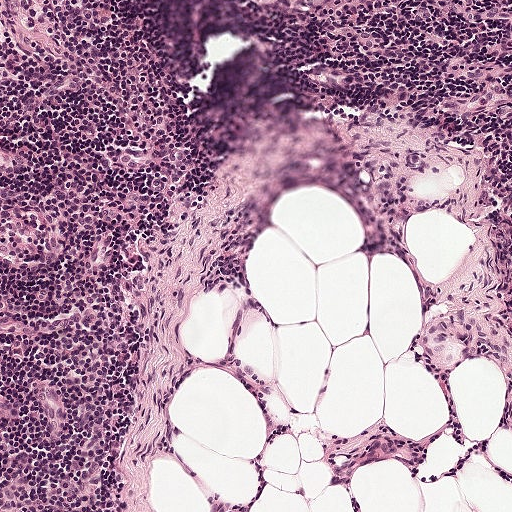
Lymph node section stained with H&E, from a whole-slide image of a breast-cancer sentinel node. Magnification about 10×, about 0.5 mm across the frame.